Image:
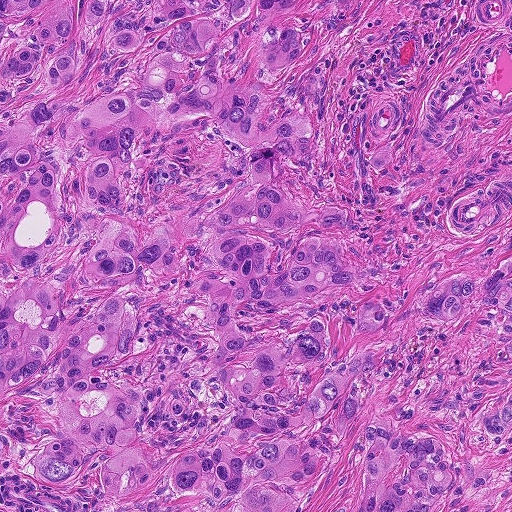
H&E-stained section of a sentinel lymph node (breast cancer), from a whole-slide image, viewed at about 10×: the field is about 0.46 mm across.
Question:
Is any metastatic breast cancer visible in this crop?
Answer:
Yes.
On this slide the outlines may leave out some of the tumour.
Metastatic tumour covers the whole field.
The annotated tumour makes up over 95% of the crop.